Image:
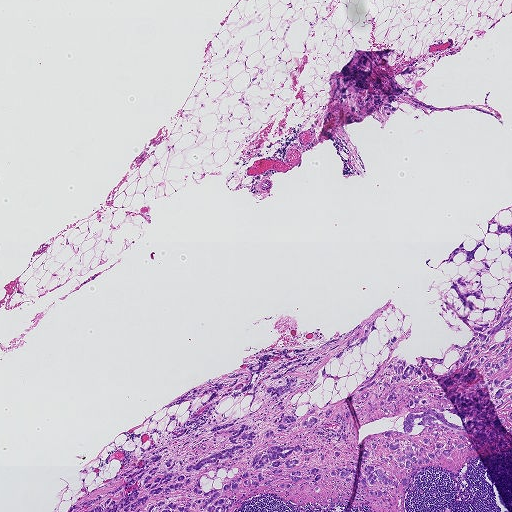
A 1.9-mm field of an H&E-stained sentinel lymph node from a breast-cancer patient (whole-slide image), shown at about 2.5×.
Question:
Is there metastatic carcinoma in this field?
Answer:
Yes.
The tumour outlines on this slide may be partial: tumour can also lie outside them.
Boundaries of two metastatic tumour regions, simplified and listed clockwise, largest first: region 1: (483, 238), (475, 261), (497, 258), (485, 301), (467, 300), (498, 307), (511, 281), (511, 451), (458, 474), (416, 469), (405, 511), (263, 492), (234, 510), (66, 511), (120, 484), (170, 413), (188, 415), (188, 401), (162, 406), (264, 349), (321, 345), (361, 321), (360, 336), (374, 320), (363, 344), (327, 362), (339, 379), (321, 376), (324, 363), (291, 396), (301, 416), (370, 377), (389, 337), (412, 365), (466, 343), (443, 300), (462, 315), (447, 291), (483, 265), (425, 260); region 2: (491, 221), (495, 221), (502, 226), (511, 224), (511, 259), (502, 250), (508, 245), (509, 241), (510, 237), (508, 234), (503, 234), (499, 236), (494, 234), (486, 232), (488, 224).
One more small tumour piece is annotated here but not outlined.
The annotated tumour makes up about 20% of the crop.